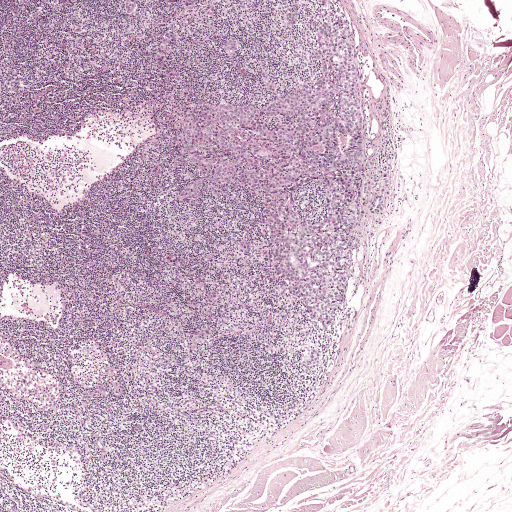
This is a crop of a whole-slide image: an H&E-stained breast-cancer sentinel lymph node section at roughly 2.5× magnification (the crop spans about 2.0 mm).
Outlines of the eight largest metastatic tumour regions, each a closed clockwise path in crop pixels (x, y), largest first: region 1: (346, 15), (368, 136), (363, 190), (371, 181), (350, 293), (324, 340), (270, 267), (267, 242), (246, 252), (237, 246), (246, 235), (256, 244), (266, 239), (266, 227), (254, 223), (260, 196), (229, 184), (216, 201), (204, 179), (205, 197), (183, 205), (180, 189), (200, 172), (183, 158), (137, 179), (173, 156), (167, 145), (135, 163), (139, 153), (178, 134), (167, 127), (167, 109), (200, 97), (266, 102), (261, 65), (283, 91), (312, 82), (310, 16); region 2: (167, 252), (185, 255), (189, 261), (186, 266), (187, 273), (193, 275), (198, 274), (204, 275), (207, 280), (207, 289), (218, 289), (220, 292), (218, 306), (206, 305), (210, 324), (214, 329), (213, 341), (202, 346), (196, 356), (190, 354), (187, 348), (188, 341), (197, 331), (207, 325), (204, 303), (188, 309), (180, 300), (182, 294), (188, 293), (198, 301), (204, 302), (205, 290), (193, 287), (192, 281), (189, 276), (184, 272), (165, 266), (160, 261), (162, 255); region 3: (318, 348), (323, 357), (323, 363), (321, 369), (311, 375), (304, 374), (300, 370), (298, 365), (298, 358), (306, 349); region 4: (175, 32), (177, 37), (175, 50), (169, 53), (166, 65), (160, 68), (153, 59), (155, 46), (163, 36); region 5: (232, 36), (241, 43), (241, 50), (239, 56), (235, 59), (225, 55), (221, 50), (222, 44); region 6: (299, 7), (302, 12), (301, 17), (291, 24), (284, 25), (279, 22), (280, 17), (284, 12); region 7: (171, 66), (185, 74), (183, 79), (170, 79), (163, 78), (161, 73), (165, 68); region 8: (380, 195), (382, 196), (385, 202), (381, 211), (377, 213), (370, 211), (369, 206), (371, 197).
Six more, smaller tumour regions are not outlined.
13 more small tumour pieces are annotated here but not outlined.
The annotated tumour makes up about 15% of the crop.